Image:
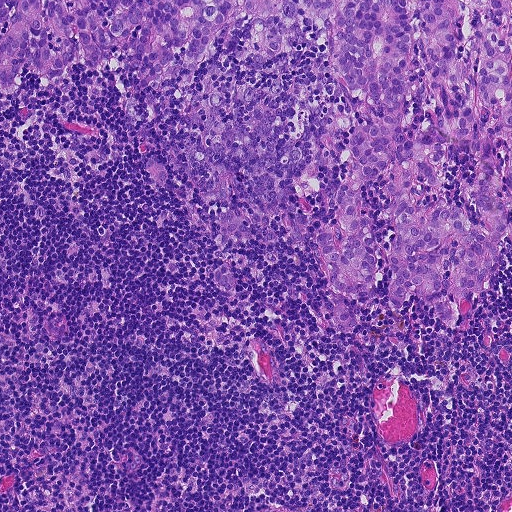
A 0.46-mm field of an H&E-stained sentinel lymph node from a breast-cancer patient (whole-slide image), shown at about 10×.
Question:
Where is the metastatic tumour in this field? Give each region's outline as (x, y) pixel points.
Answer:
The outlined metastatic tumour's edge, as a closed clockwise path of 22 points: (0, 0), (511, 0), (511, 226), (494, 285), (459, 333), (414, 297), (393, 312), (384, 262), (340, 333), (318, 226), (216, 237), (225, 210), (169, 165), (162, 190), (144, 171), (193, 140), (183, 64), (150, 90), (114, 50), (51, 88), (24, 66), (4, 97).
The annotated tumour makes up about 40% of the crop.